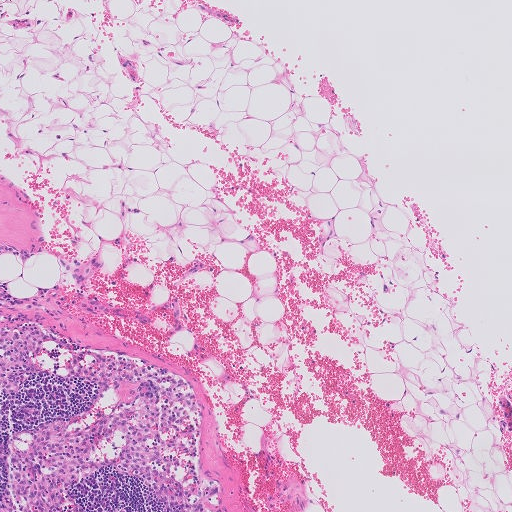
A 1.0-mm field of an H&E-stained sentinel lymph node from a breast-cancer patient (whole-slide image), shown at about 5×.